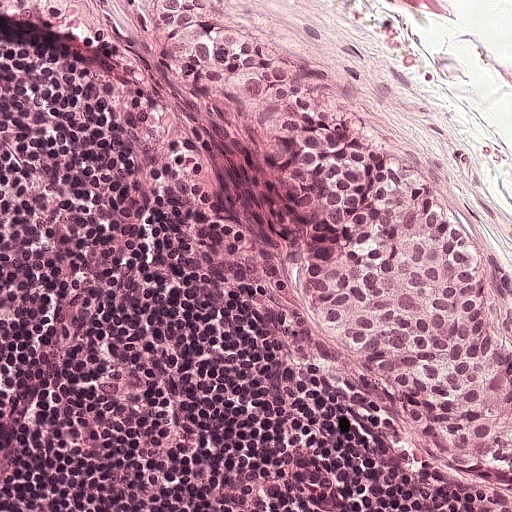
Lymph node section stained with H&E, from a whole-slide image of a breast-cancer sentinel node. Magnification about 20×, about 0.25 mm across the frame.
Tumour region outline (a closed clockwise path, crop pixels): (188, 0), (220, 11), (293, 63), (360, 138), (452, 211), (482, 255), (511, 350), (511, 510), (444, 486), (368, 370), (327, 342), (279, 172), (236, 124), (200, 105), (154, 10).
About 25% of this field is tumour.